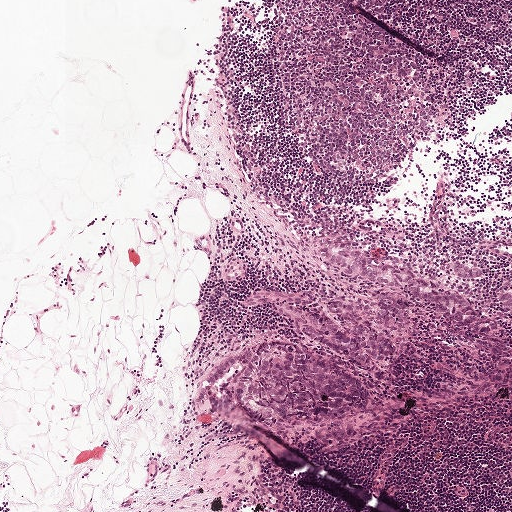
H&E-stained section of a sentinel lymph node (breast cancer), from a whole-slide image, viewed at about 5×: the field is about 1 mm across.
Outlines of five tumour regions, largest first (closed clockwise paths, crop pixels): region 1: (275, 338), (302, 348), (358, 379), (367, 392), (364, 408), (327, 423), (292, 425), (254, 436), (211, 420), (199, 387), (218, 361), (254, 342); region 2: (304, 286), (322, 298), (359, 299), (374, 311), (376, 296), (395, 296), (405, 302), (412, 332), (403, 356), (383, 367), (387, 374), (383, 380), (373, 380), (339, 356), (297, 334), (272, 311), (243, 304), (245, 293), (257, 288); region 3: (327, 237), (358, 248), (416, 274), (432, 276), (448, 283), (468, 302), (484, 313), (495, 327), (494, 335), (477, 336), (449, 323), (406, 292), (387, 291), (365, 283), (337, 268), (320, 254), (320, 243); region 4: (458, 261), (466, 263), (468, 267), (471, 266), (482, 268), (483, 275), (468, 280), (455, 277), (451, 272), (452, 264); region 5: (507, 289), (511, 290), (511, 317), (504, 313), (502, 309), (498, 299), (502, 292).
The annotated tumour makes up about 10% of the crop.